This is a crop of a whole-slide image: an H&E-stained breast-cancer sentinel lymph node section at roughly 10× magnification (the crop spans about 0.46 mm).
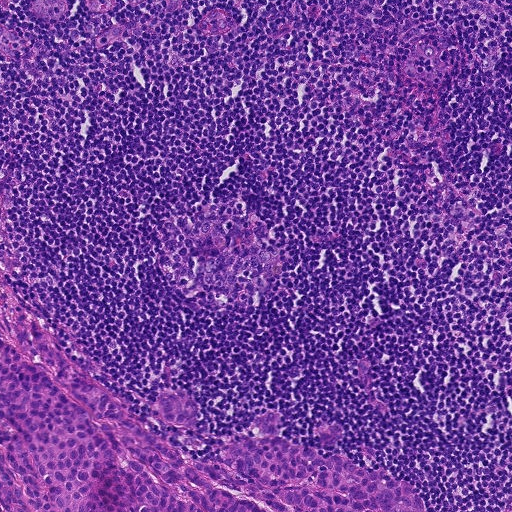
Tumour region outline (a closed clockwise path, crop pixels): (0, 292), (154, 432), (156, 404), (170, 389), (190, 394), (201, 410), (195, 429), (156, 434), (186, 460), (261, 435), (254, 413), (274, 407), (283, 425), (276, 436), (318, 452), (319, 428), (339, 423), (340, 442), (325, 454), (400, 478), (426, 506), (0, 511).
About 15% of this field is tumour.